H&E-stained section of a sentinel lymph node (breast cancer), from a whole-slide image, viewed at about 10×: the field is about 0.46 mm across.
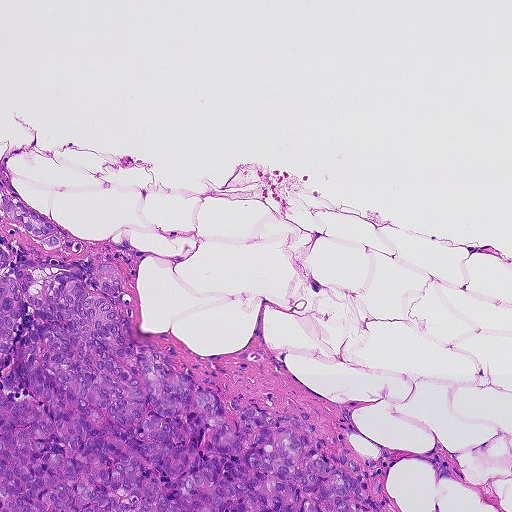
Outlines of two tumour regions, largest first (closed clockwise paths, crop pixels): region 1: (0, 245), (12, 262), (114, 266), (130, 299), (131, 336), (164, 350), (194, 393), (218, 395), (225, 421), (232, 426), (249, 402), (310, 415), (328, 446), (377, 460), (384, 511), (0, 511); region 2: (0, 185), (32, 210), (68, 232), (70, 240), (78, 240), (84, 244), (83, 252), (75, 254), (60, 250), (52, 252), (44, 248), (20, 225), (0, 213).
Tumour covers about 25% of the frame.